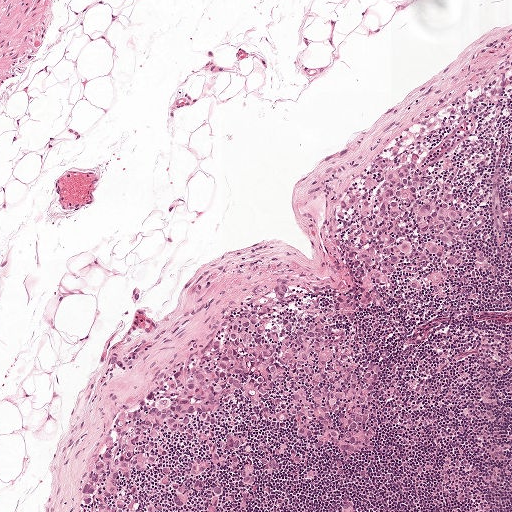
Lymph node section stained with H&E, from a whole-slide image of a breast-cancer sentinel node. Magnification about 5×, about 1 mm across the frame.
Tumour region outline (a closed clockwise path, crop pixels): (417, 116), (443, 129), (457, 184), (504, 236), (472, 294), (414, 318), (390, 346), (383, 419), (351, 467), (369, 511), (64, 511), (90, 455), (134, 403), (259, 284), (331, 270), (350, 167).
The annotated tumour makes up about 30% of the crop.